Question: 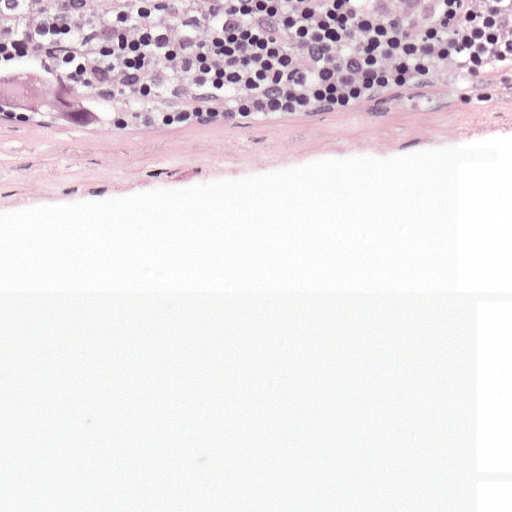
This is a crop of a whole-slide image: an H&E-stained breast-cancer sentinel lymph node section at roughly 20× magnification (the crop spans about 0.25 mm).
About how much of this crop is taken up by metastatic carcinoma?

Choices:
 (A) about 25% to 45%
 (B) about 5% or less
 (C) about 10% to 20%
 (D) none: no tumour is outlined
 (E) about 50% or more

Answer: (B) about 5% or less
Under 5% of the field is tumour.
Metastatic tumour outline, simplified to 9 points and listed clockwise in crop pixels (x, y): (34, 72), (59, 78), (82, 90), (99, 112), (96, 127), (64, 124), (0, 103), (0, 78), (8, 74).